Lymph node section stained with H&E, from a whole-slide image of a breast-cancer sentinel node. Magnification about 5×, about 1.0 mm across the frame.
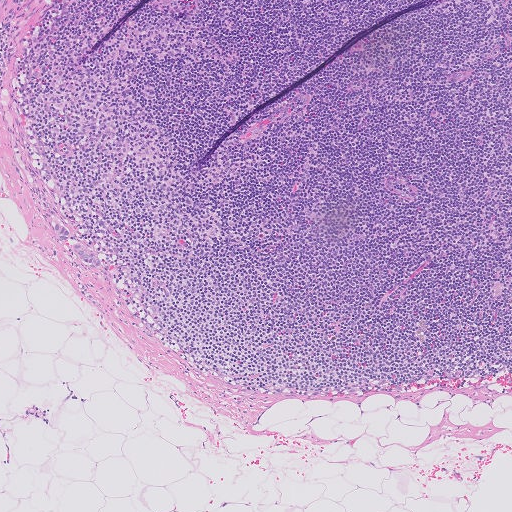
Two metastatic tumour regions, each outlined as a closed clockwise path in crop pixels (x, y), largest first: region 1: (72, 243), (79, 243), (83, 245), (99, 260), (100, 263), (99, 267), (92, 269), (84, 262), (70, 250), (69, 246); region 2: (57, 221), (68, 229), (69, 232), (69, 236), (68, 239), (62, 240), (56, 236), (52, 226), (54, 222).
The annotated tumour makes up under 5% of the crop.